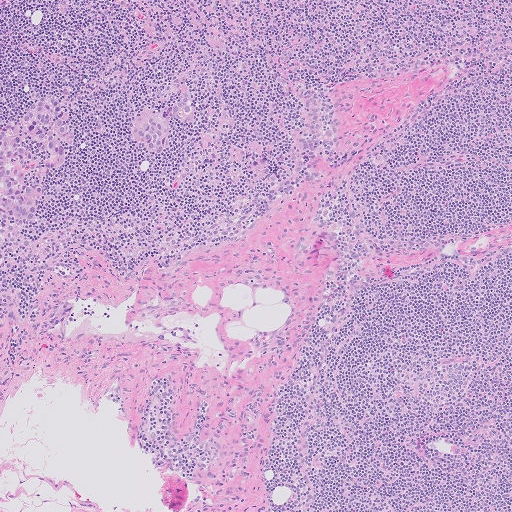
This is a crop of a whole-slide image: an H&E-stained breast-cancer sentinel lymph node section at roughly 5× magnification (the crop spans about 1.0 mm).
Question: Which parts of this field are metastatic tumour?
Answer: Outlines of four tumour regions, largest first (closed clockwise paths, crop pixels): region 1: (41, 94), (54, 94), (65, 108), (73, 133), (71, 146), (65, 148), (60, 167), (42, 179), (29, 175), (28, 182), (41, 187), (42, 194), (36, 222), (30, 224), (0, 216), (0, 123), (17, 120); region 2: (161, 106), (168, 126), (164, 153), (158, 155), (151, 154), (142, 144), (130, 138), (128, 132), (134, 118), (140, 112); region 3: (191, 89), (197, 110), (193, 125), (187, 126), (174, 121), (170, 115), (171, 108), (178, 95), (184, 90); region 4: (258, 156), (266, 156), (268, 167), (250, 175), (244, 172), (247, 165), (252, 160).
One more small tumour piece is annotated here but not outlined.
About 5% of the image area is annotated as tumour.